Question: 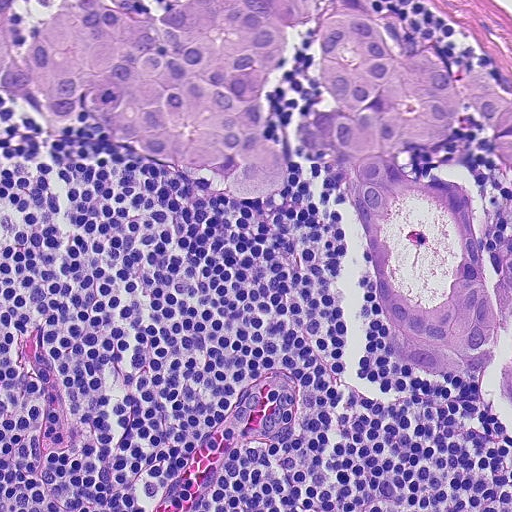
H&E-stained section of a sentinel lymph node (breast cancer), from a whole-slide image, viewed at about 20×: the field is about 0.23 mm across.
What fraction of the image area is metastatic tumour?

Choices:
 (A) about 50% or more
 (B) none: no tumour is outlined
 (C) about 25% to 45%
 (D) about 10% to 20%
 (E) about 5% or less

Answer: (C) about 25% to 45%
About 35% of the field is tumour.
The outlined metastatic tumour's edge, as a closed clockwise path of 20 points: (0, 0), (22, 54), (50, 2), (381, 0), (411, 57), (511, 90), (511, 406), (508, 334), (487, 372), (412, 369), (350, 201), (300, 165), (298, 124), (336, 104), (322, 26), (288, 29), (260, 88), (281, 194), (190, 184), (14, 100).